A 0.23-mm field of an H&E-stained sentinel lymph node from a breast-cancer patient (whole-slide image), shown at about 20×.
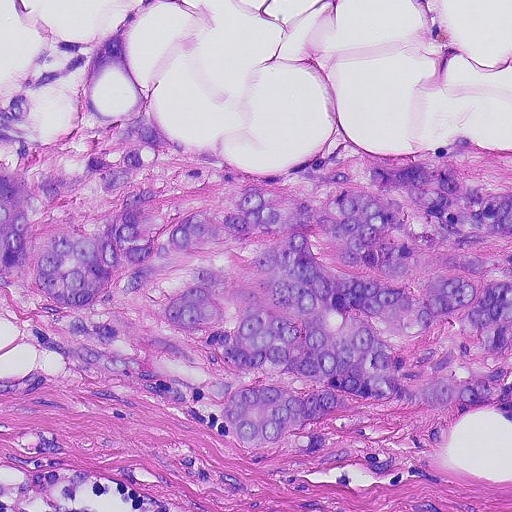
The outlined metastatic tumour's edge, as a closed clockwise path of 24 points: (141, 0), (159, 0), (82, 96), (113, 119), (148, 96), (168, 138), (148, 216), (250, 186), (314, 202), (368, 162), (511, 193), (511, 426), (384, 404), (258, 453), (194, 392), (84, 372), (6, 318), (0, 113), (66, 37), (87, 60), (18, 126), (36, 148), (72, 126), (92, 60).
The annotated tumour makes up about 45% of the crop.